Image:
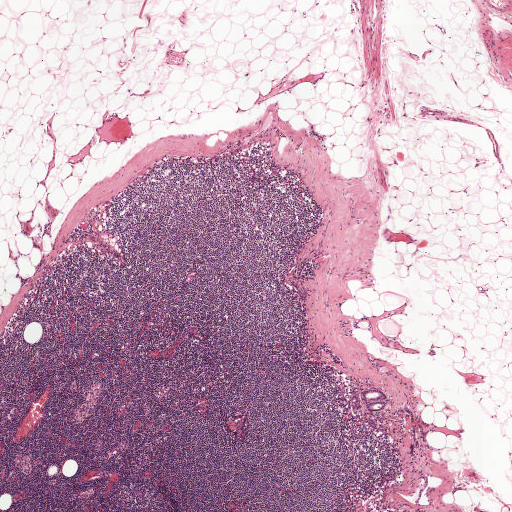
H&E-stained section of a sentinel lymph node (breast cancer), from a whole-slide image, viewed at about 2.5×: the field is about 2.0 mm across.
Question:
Where is the metastatic tumour in this field? Give each region's outline as (x, y) pixel points.
Answer:
Boundaries of four metastatic tumour regions, simplified and listed clockwise, largest first: region 1: (377, 388), (384, 391), (390, 400), (385, 409), (369, 412), (364, 408), (361, 392); region 2: (353, 390), (358, 392), (361, 403), (361, 407), (355, 411), (352, 408), (351, 397); region 3: (291, 281), (293, 282), (303, 290), (307, 294), (308, 297), (308, 300), (305, 301), (300, 299), (295, 288), (290, 283); region 4: (362, 417), (372, 420), (376, 427), (376, 429), (368, 424), (367, 420), (363, 421), (360, 419).
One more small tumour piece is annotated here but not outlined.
Under 5% of this field is tumour.